Lymph node section stained with H&E, from a whole-slide image of a breast-cancer sentinel node. Magnification about 5×, about 1 mm across the frame.
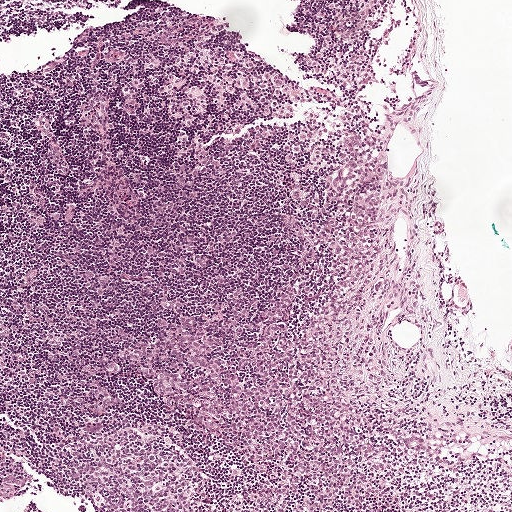
Question: Show where the tumour is in this image.
Answer: The outlined metastatic tumour's edge, as a closed clockwise path of 22 points: (354, 127), (389, 144), (398, 162), (382, 241), (327, 343), (324, 374), (417, 429), (430, 444), (426, 456), (410, 454), (344, 485), (326, 482), (301, 461), (229, 450), (138, 387), (128, 348), (154, 318), (242, 290), (275, 296), (309, 274), (332, 228), (341, 145).
The annotated tumour makes up about 15% of the crop.